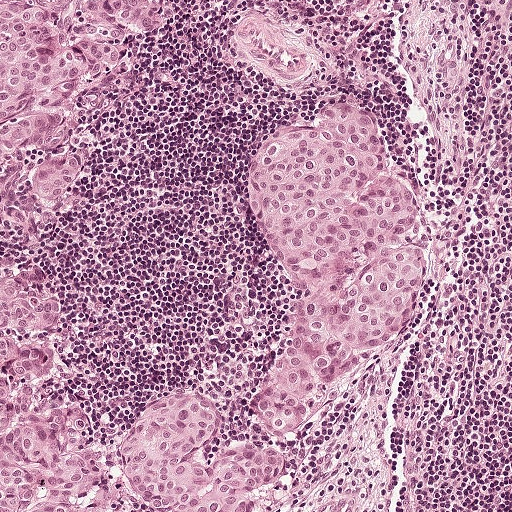
H&E-stained section of a sentinel lymph node (breast cancer), from a whole-slide image, viewed at about 10×: the field is about 0.5 mm across.
Metastatic tumour is annotated in this field.
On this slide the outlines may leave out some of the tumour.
The outlined metastatic tumour's edge, as a closed clockwise path of 24 points: (0, 0), (167, 0), (132, 97), (103, 120), (103, 167), (48, 255), (64, 306), (62, 394), (110, 444), (132, 418), (191, 393), (215, 422), (242, 426), (271, 355), (269, 261), (244, 202), (259, 146), (365, 107), (428, 182), (433, 296), (350, 388), (285, 434), (258, 511), (0, 511).
About 40% of the image area is annotated as tumour.